This is a crop of a whole-slide image: an H&E-stained breast-cancer sentinel lymph node section at roughly 10× magnification (the crop spans about 0.46 mm).
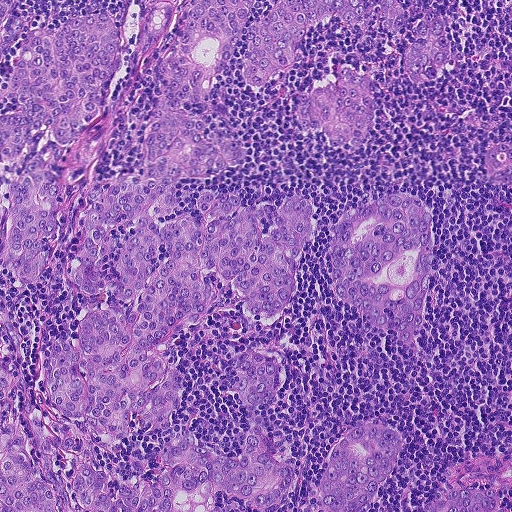
Outlines of the eight largest metastatic tumour regions, each a closed clockwise path in crop pixels (x, y), largest first: region 1: (254, 0), (182, 106), (248, 158), (156, 219), (198, 216), (202, 192), (303, 194), (296, 295), (258, 321), (209, 272), (220, 312), (158, 345), (166, 427), (86, 424), (134, 482), (181, 434), (234, 456), (232, 360), (277, 353), (257, 419), (295, 486), (281, 511), (0, 511), (0, 361), (38, 472), (39, 437), (67, 438), (44, 340), (142, 294), (68, 279), (84, 210), (140, 166), (190, 5); region 2: (398, 193), (418, 197), (426, 205), (433, 226), (430, 294), (416, 334), (419, 355), (390, 334), (370, 325), (339, 296), (330, 287), (330, 276), (329, 244), (336, 224), (350, 209); region 3: (107, 14), (120, 32), (122, 45), (122, 66), (109, 83), (106, 109), (75, 142), (57, 145), (51, 128), (42, 128), (30, 132), (32, 141), (20, 155), (0, 157), (0, 114), (19, 114), (20, 100), (6, 98), (4, 91), (27, 31), (54, 31), (70, 18); region 4: (276, 0), (398, 0), (403, 14), (398, 33), (388, 34), (381, 15), (372, 11), (357, 26), (338, 20), (319, 24), (310, 29), (304, 38), (300, 47), (305, 56), (298, 63), (280, 70), (268, 86), (259, 90), (250, 88), (240, 71), (247, 42), (243, 37); region 5: (41, 154), (56, 176), (59, 194), (54, 230), (49, 237), (40, 234), (42, 243), (48, 244), (50, 254), (37, 278), (29, 282), (20, 282), (0, 260), (0, 164), (2, 174), (11, 174); region 6: (378, 422), (397, 432), (402, 442), (402, 453), (367, 511), (302, 511), (300, 507), (312, 498), (334, 448), (347, 430); region 7: (347, 63), (369, 74), (372, 82), (373, 121), (370, 136), (361, 148), (352, 148), (346, 144), (331, 147), (322, 132), (307, 132), (295, 121), (290, 106), (291, 98), (296, 92), (325, 86); region 8: (434, 9), (442, 16), (452, 58), (451, 68), (438, 84), (427, 85), (416, 84), (408, 78), (400, 58), (404, 48), (413, 42), (411, 38), (411, 28), (420, 23), (424, 14).
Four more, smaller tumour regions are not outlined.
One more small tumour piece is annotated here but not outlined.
The annotated tumour makes up about 50% of the crop.